This is a crop of a whole-slide image: an H&E-stained breast-cancer sentinel lymph node section at roughly 20× magnification (the crop spans about 0.25 mm).
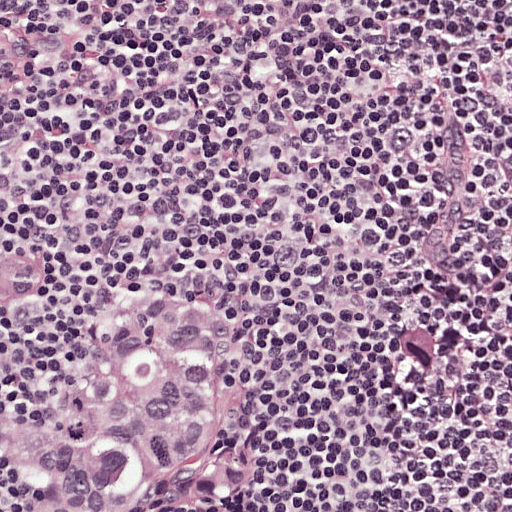
Outlines of two tumour regions, largest first (closed clockwise paths, crop pixels): region 1: (139, 286), (210, 304), (234, 318), (243, 341), (245, 470), (230, 490), (147, 511), (0, 511), (34, 498), (26, 477), (0, 464), (0, 413), (72, 384), (94, 303), (116, 289); region 2: (5, 251), (28, 254), (45, 267), (41, 289), (10, 302), (0, 300), (0, 255).
About 15% of this field is tumour.